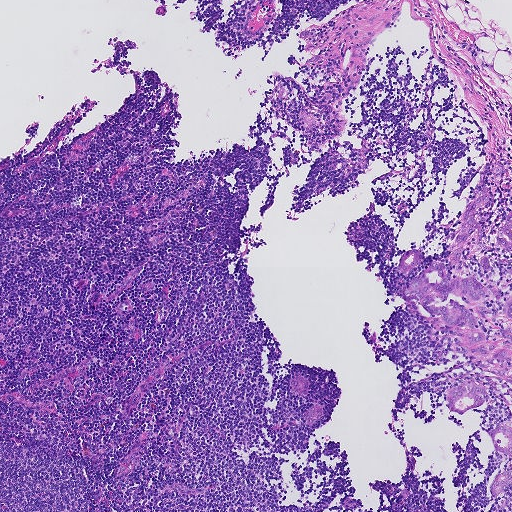
Lymph node section stained with H&E, from a whole-slide image of a breast-cancer sentinel node. Magnification about 5×, about 0.93 mm across the frame.
Question: Trace the edge of each tumour region in this crop, as (x, y) pixel points.
Answer: Outlines of five tumour regions, largest first (closed clockwise paths, crop pixels): region 1: (502, 161), (486, 228), (494, 239), (511, 208), (511, 385), (474, 379), (490, 391), (488, 399), (459, 415), (446, 399), (473, 361), (458, 332), (422, 320), (403, 299), (401, 291), (421, 272), (421, 263), (406, 275), (398, 273), (408, 249), (425, 252), (424, 270), (447, 258), (462, 207); region 2: (496, 424), (511, 426), (511, 456), (497, 452), (492, 446), (490, 438), (491, 430); region 3: (511, 465), (511, 493), (509, 492), (502, 497), (494, 499), (490, 495), (490, 487), (492, 479), (498, 474), (505, 470); region 4: (314, 403), (320, 404), (322, 411), (321, 417), (317, 422), (311, 425), (305, 422), (303, 416); region 5: (300, 376), (306, 379), (309, 385), (309, 392), (304, 395), (292, 390), (290, 384), (294, 377).
About 5% of this field is tumour.